Question: 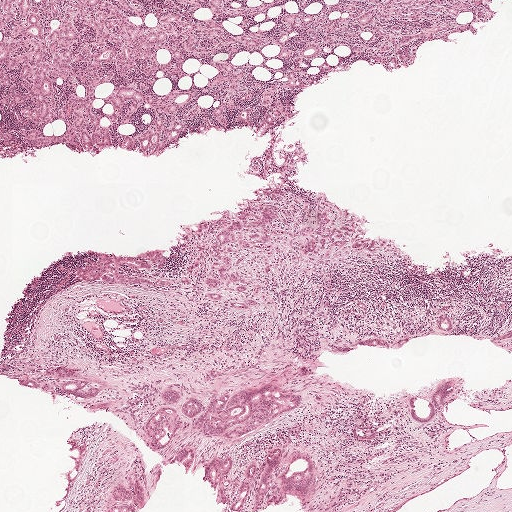
About what magnification does this crop show?

Choices:
 (A) about 20×
 (B) about 40×
 (C) about 2.5×
 (D) about 5×
 (E) about 10×

Answer: (C) about 2.5×
H&E-stained section of a sentinel lymph node (breast cancer), from a whole-slide image, viewed at about 2.5×: the field is about 2.0 mm across.